Question: 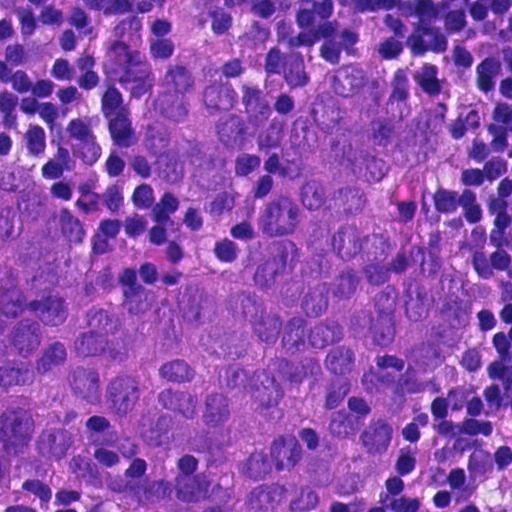
Which magnification is this H&E lymph node field most likely shown at?

Choices:
 (A) about 40×
 (B) about 10×
 (C) about 2.5×
 (D) about 20×
 (E) about 5×

Answer: (A) about 40×
H&E-stained section of a sentinel lymph node (breast cancer), from a whole-slide image, viewed at about 40×: the field is about 0.12 mm across.
The outlined metastatic tumour's edge, as a closed clockwise path of 23 points: (178, 43), (285, 98), (335, 62), (396, 64), (449, 139), (394, 171), (385, 207), (481, 284), (468, 343), (417, 384), (367, 497), (284, 511), (65, 498), (0, 453), (0, 146), (83, 224), (101, 283), (224, 274), (258, 224), (273, 159), (230, 203), (166, 195), (123, 151).
About 60% of the image area is annotated as tumour.